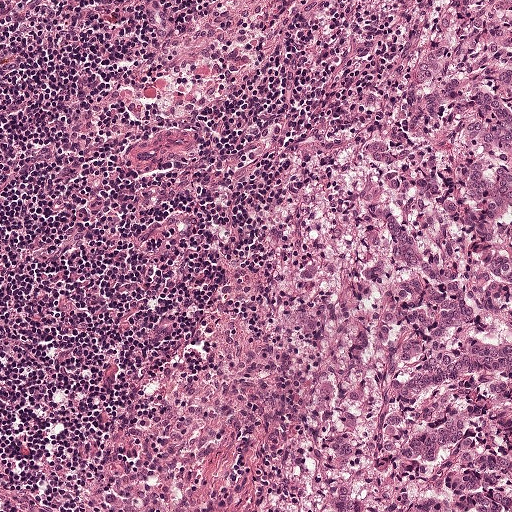
This is a crop of a whole-slide image: an H&E-stained breast-cancer sentinel lymph node section at roughly 10× magnification (the crop spans about 0.5 mm).
Question: Does this lymph node field contain metastatic tumour?
Answer: Yes.
Metastatic tumour outline, simplified to 7 points and listed clockwise in crop pixels (x, y): (511, 0), (511, 511), (173, 511), (210, 481), (311, 344), (332, 110), (408, 3).
The annotated tumour makes up about 40% of the crop.